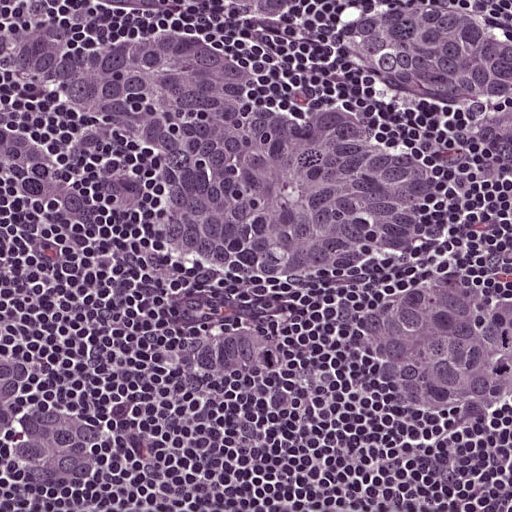
This is a crop of a whole-slide image: an H&E-stained breast-cancer sentinel lymph node section at roughly 20× magnification (the crop spans about 0.25 mm).
Outlines of two tumour regions, largest first (closed clockwise paths, crop pixels): region 1: (24, 0), (511, 0), (511, 405), (486, 418), (446, 511), (302, 511), (396, 466), (412, 434), (316, 302), (284, 394), (256, 412), (168, 366), (178, 334), (210, 320), (194, 253), (166, 232), (32, 214), (0, 278), (0, 108), (26, 126), (33, 98), (0, 74), (0, 42), (32, 18); region 2: (0, 336), (57, 361), (126, 436), (133, 468), (104, 486), (69, 494), (2, 492).
About 70% of the image area is annotated as tumour.